Question: 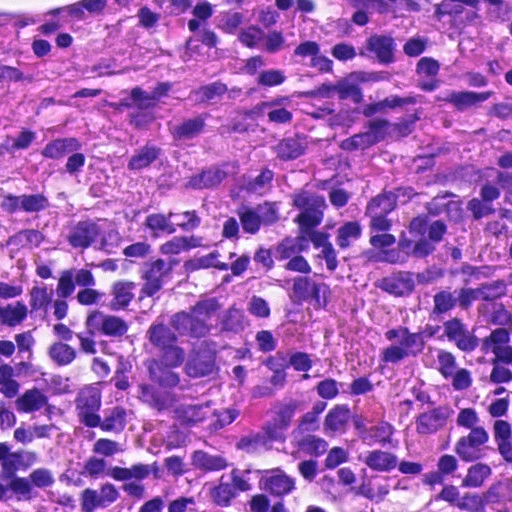
Which magnification is this H&E lymph node field most likely shown at?

Choices:
 (A) about 20×
 (B) about 10×
 (C) about 2.5×
 (D) about 5×
 (E) about 40×

Answer: (E) about 40×
H&E-stained section of a sentinel lymph node (breast cancer), from a whole-slide image, viewed at about 40×: the field is about 0.12 mm across.
Tumour region outline (a closed clockwise path, crop pixels): (238, 288), (263, 317), (236, 384), (170, 407), (123, 356), (165, 298).
About 5% of this field is tumour.